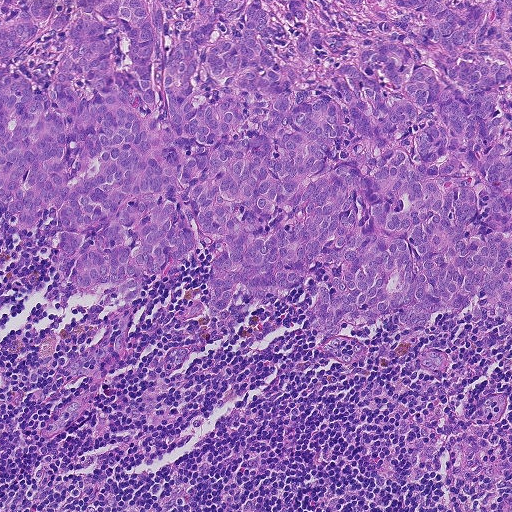
Lymph node section stained with H&E, from a whole-slide image of a breast-cancer sentinel node. Magnification about 10×, about 0.46 mm across the frame.
Question: Is any metastatic breast cancer visible in this crop?
Answer: Yes.
One metastatic tumour region; its boundary, reduced to 22 corners and listed clockwise: (0, 0), (511, 0), (511, 336), (484, 346), (441, 314), (392, 336), (388, 317), (338, 329), (370, 354), (346, 366), (313, 340), (298, 287), (164, 375), (216, 244), (142, 294), (125, 361), (46, 441), (93, 378), (54, 365), (92, 296), (66, 311), (11, 296).
The annotated tumour makes up about 65% of the crop.

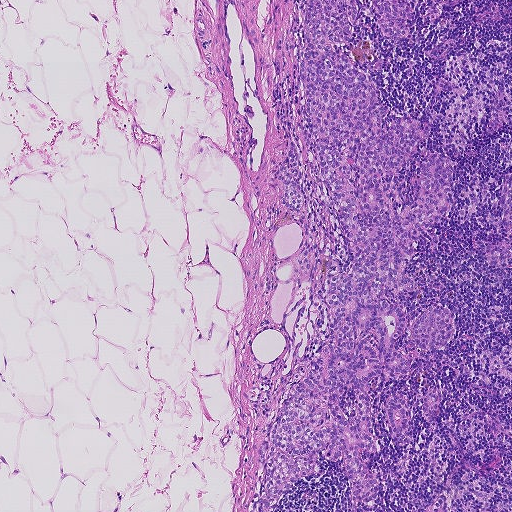
A 0.93-mm field of an H&E-stained sentinel lymph node from a breast-cancer patient (whole-slide image), shown at about 5×.
Question: Is any metastatic breast cancer visible in this crop?
Answer: Yes.
Metastatic tumour outline, simplified to 33 points and listed clockwise in crop pixels (x, y): (302, 5), (409, 5), (402, 40), (361, 7), (353, 43), (378, 50), (387, 117), (432, 128), (402, 202), (427, 148), (455, 168), (398, 300), (409, 324), (442, 304), (454, 336), (421, 353), (408, 327), (393, 349), (406, 443), (393, 381), (369, 380), (367, 511), (351, 511), (342, 457), (321, 455), (252, 511), (264, 428), (350, 250), (312, 154), (302, 209), (267, 180), (290, 136), (302, 150).
About 20% of the image area is annotated as tumour.

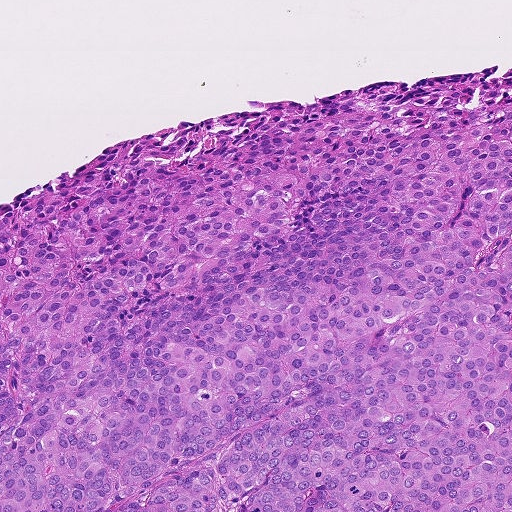
H&E-stained section of a sentinel lymph node (breast cancer), from a whole-slide image, viewed at about 10×: the field is about 0.46 mm across.
Question: Is any metastatic breast cancer visible in this crop?
Answer: Yes.
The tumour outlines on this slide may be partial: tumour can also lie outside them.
Metastatic tumour outline, simplified to 6 points and listed clockwise in crop pixels (x, y): (508, 72), (511, 511), (0, 511), (0, 209), (164, 127), (391, 82).
The annotated tumour makes up about 75% of the crop.

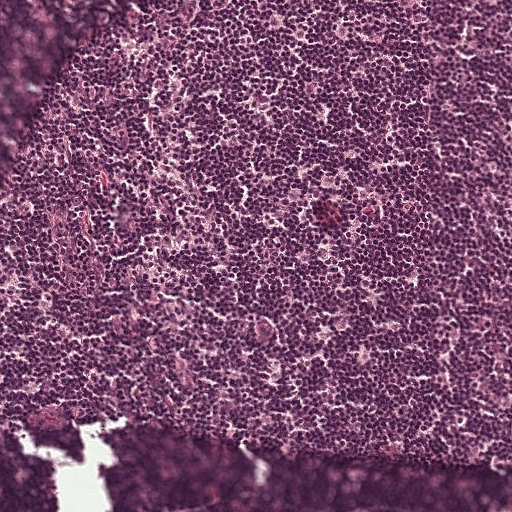
H&E-stained section of a sentinel lymph node (breast cancer), from a whole-slide image, viewed at about 10×: the field is about 0.5 mm across.
Question: Is any metastatic breast cancer visible in this crop?
Answer: No. No metastatic tumour is outlined in this field.